Image:
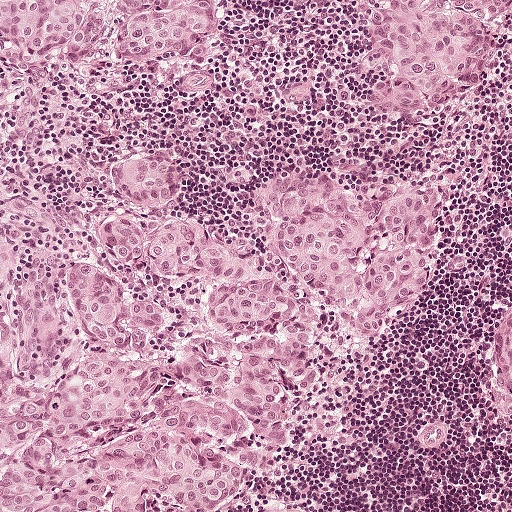
A 0.5-mm field of an H&E-stained sentinel lymph node from a breast-cancer patient (whole-slide image), shown at about 10×.
Question:
Does this lymph node field contain metastatic tumour?
Answer:
Yes.
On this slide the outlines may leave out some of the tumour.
Boundaries of two metastatic tumour regions, simplified and listed clockwise, largest first: region 1: (0, 0), (221, 0), (190, 50), (133, 84), (129, 104), (188, 160), (186, 206), (229, 238), (254, 237), (290, 170), (334, 158), (380, 178), (436, 181), (450, 210), (450, 240), (428, 288), (400, 306), (391, 333), (351, 350), (304, 439), (227, 494), (227, 510), (0, 511); region 2: (320, 0), (510, 0), (498, 28), (494, 80), (468, 127), (407, 136), (381, 122), (368, 107), (368, 72), (378, 46), (376, 10).
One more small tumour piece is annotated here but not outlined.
About 65% of the image area is annotated as tumour.